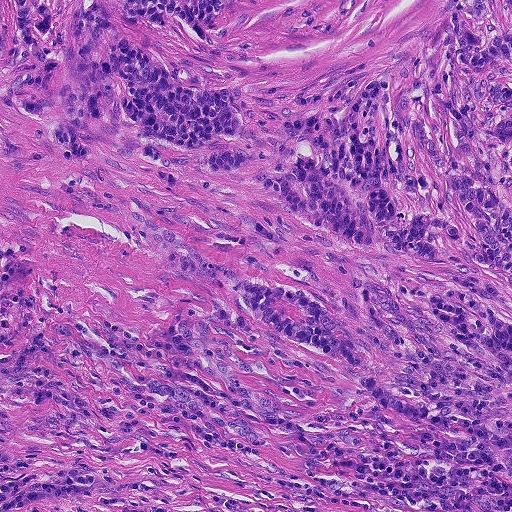
A 0.46-mm field of an H&E-stained sentinel lymph node from a breast-cancer patient (whole-slide image), shown at about 10×.
Metastatic tumour covers the whole field.
Over 95% of this field is tumour.